Question: 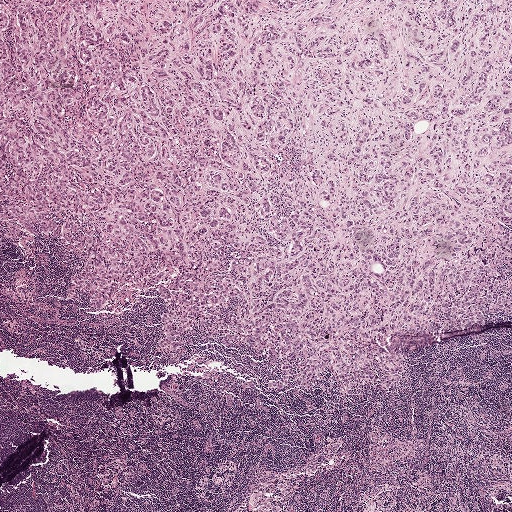
H&E-stained section of a sentinel lymph node (breast cancer), from a whole-slide image, viewed at about 2.5×: the field is about 2.0 mm across.
Estimate the proportion of this field that is metastatic tumour.

Choices:
 (A) about 5% or less
 (B) about 10% to 20%
 (C) about 25% to 45%
 (D) none: no tumour is outlined
 (E) about 50% or more

Answer: (E) about 50% or more
About 65% of the field is tumour.
The outlined metastatic tumour's edge, as a closed clockwise path of 21 points: (0, 0), (511, 0), (511, 313), (389, 335), (388, 348), (411, 357), (387, 390), (272, 392), (264, 387), (280, 376), (274, 358), (206, 338), (183, 358), (163, 356), (160, 297), (114, 314), (89, 308), (89, 293), (66, 294), (81, 259), (2, 222).